Question: 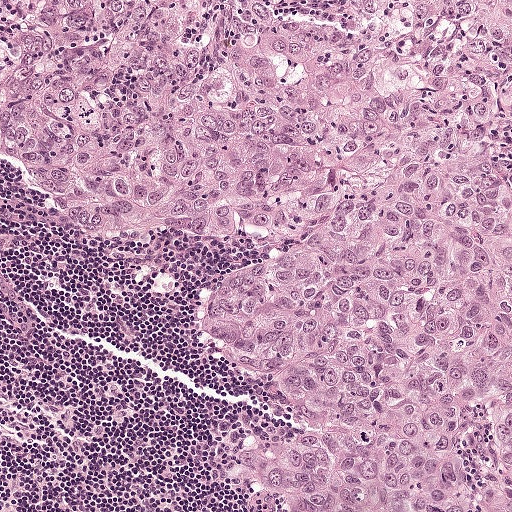
H&E-stained section of a sentinel lymph node (breast cancer), from a whole-slide image, viewed at about 10×: the field is about 0.5 mm across.
Roughly what share of this field is metastatic tumour?

Choices:
 (A) about 50% or more
 (B) none: no tumour is outlined
 (C) about 25% to 45%
 (D) about 10% to 20%
 (E) about 5% or less

Answer: (A) about 50% or more
About 75% of the field is tumour.
One metastatic tumour region; its boundary, reduced to 16 corners and listed clockwise: (511, 0), (511, 511), (268, 511), (255, 503), (232, 461), (234, 444), (295, 418), (220, 372), (190, 312), (196, 288), (245, 270), (248, 253), (122, 254), (0, 179), (0, 42), (16, 1).